Lymph node section stained with H&E, from a whole-slide image of a breast-cancer sentinel node. Magnification about 20×, about 0.23 mm across the frame.
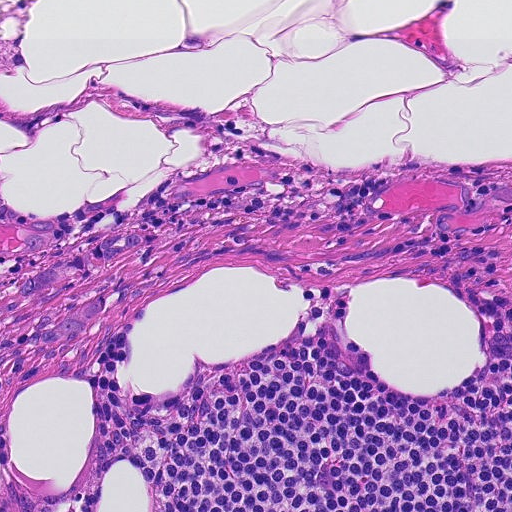
Metastatic tumour outline, simplified to 8 points and listed clockwise in crop pixels (x, y): (0, 200), (59, 222), (183, 218), (135, 268), (234, 244), (196, 274), (138, 300), (0, 404).
The annotated tumour makes up about 10% of the crop.